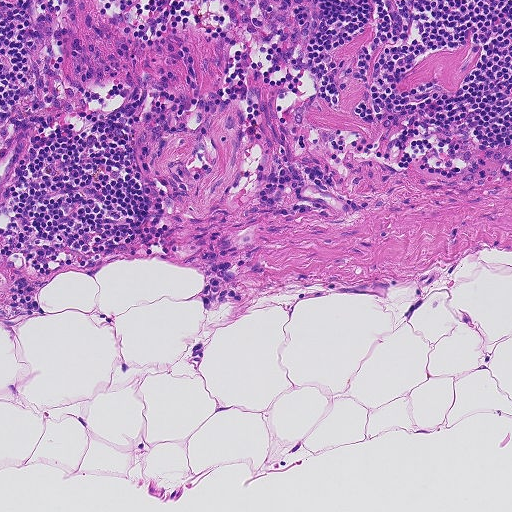
H&E-stained section of a sentinel lymph node (breast cancer), from a whole-slide image, viewed at about 10×: the field is about 0.46 mm across.
Question: Is any metastatic breast cancer visible in this crop?
Answer: No: no metastatic tumour is outlined anywhere in this field.